Question: 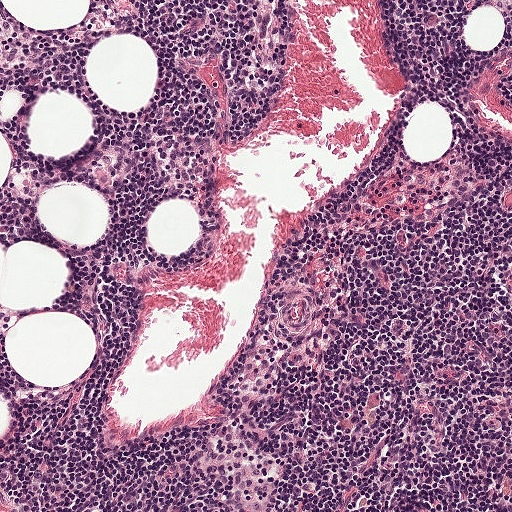
About what magnification does this crop show?

Choices:
 (A) about 20×
 (B) about 40×
 (C) about 5×
 (D) about 2.5×
 (E) about 10×

Answer: (E) about 10×
A 0.5-mm field of an H&E-stained sentinel lymph node from a breast-cancer patient (whole-slide image), shown at about 10×.